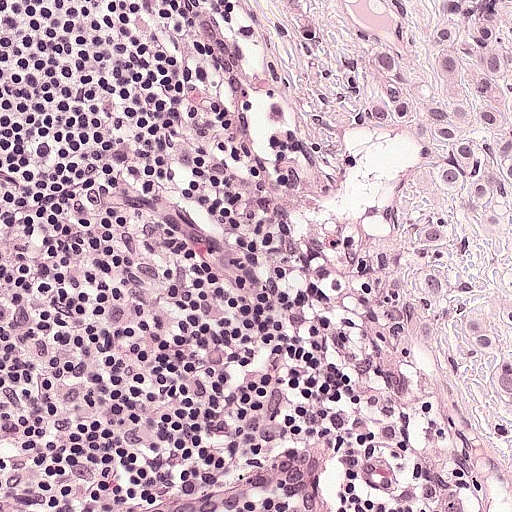
Lymph node section stained with H&E, from a whole-slide image of a breast-cancer sentinel node. Magnification about 20×, about 0.25 mm across the frame.
The outlined metastatic tumour's edge, as a closed clockwise path of 10 points: (511, 0), (511, 432), (476, 364), (428, 327), (402, 280), (416, 154), (373, 110), (348, 61), (357, 30), (388, 2).
About 15% of this field is tumour.